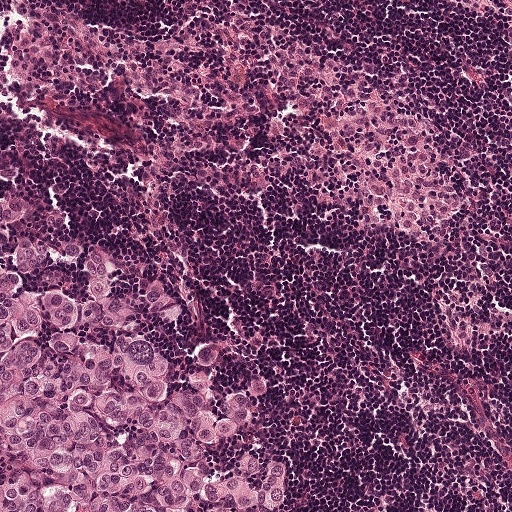
H&E-stained section of a sentinel lymph node (breast cancer), from a whole-slide image, viewed at about 10×: the field is about 0.5 mm across.
Tumour region outline (a closed clockwise path, crop pixels): (0, 188), (40, 206), (60, 240), (194, 290), (283, 419), (307, 511), (0, 511).
Tumour covers about 25% of the frame.